A 0.25-mm field of an H&E-stained sentinel lymph node from a breast-cancer patient (whole-slide image), shown at about 20×.
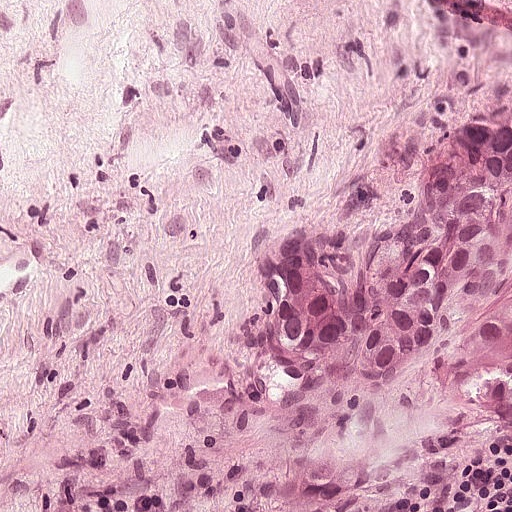
Three metastatic tumour regions, each outlined as a closed clockwise path in crop pixels (x, y), largest first: region 1: (484, 152), (498, 153), (498, 192), (474, 236), (434, 353), (394, 368), (294, 353), (268, 314), (290, 270), (363, 266), (391, 254), (427, 186); region 2: (511, 282), (511, 360), (498, 360), (474, 350), (469, 341), (482, 308), (492, 297), (496, 297), (500, 292), (507, 283); region 3: (324, 490), (339, 490), (355, 500), (360, 502), (360, 503), (366, 510), (367, 511), (234, 511), (234, 510), (238, 510), (238, 506), (242, 506), (244, 504), (248, 503), (261, 496), (268, 496), (277, 500), (283, 502), (289, 502), (316, 496), (316, 494), (320, 494), (320, 492), (324, 492).
About 10% of this field is tumour.